Image:
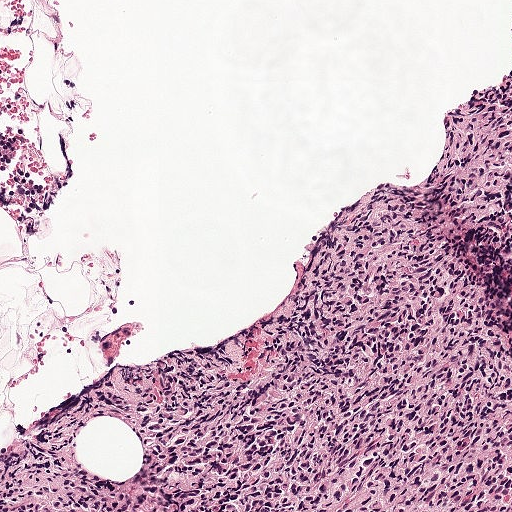
This is a crop of a whole-slide image: an H&E-stained breast-cancer sentinel lymph node section at roughly 10× magnification (the crop spans about 0.5 mm).
Question:
Where is the metastatic tumour in this field?
Answer:
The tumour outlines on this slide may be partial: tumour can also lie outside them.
Tumour region outline (a closed clockwise path, crop pixels): (510, 20), (511, 511), (0, 511), (0, 471), (29, 438), (253, 330), (446, 152).
About 40% of the image area is annotated as tumour.